Image:
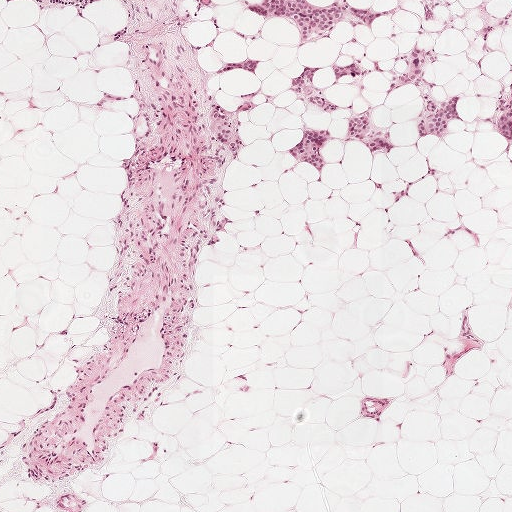
H&E-stained section of a sentinel lymph node (breast cancer), from a whole-slide image, viewed at about 5×: the field is about 1 mm across.
Question:
Show where the tumour is in this image.
Answer:
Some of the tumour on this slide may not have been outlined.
Boundaries of eight metastatic tumour regions, simplified and listed clockwise, largest first: region 1: (246, 0), (306, 0), (321, 8), (334, 0), (344, 0), (348, 6), (361, 9), (372, 8), (382, 12), (382, 16), (371, 28), (364, 26), (353, 28), (344, 18), (341, 18), (324, 34), (300, 46), (302, 26), (286, 17), (268, 19), (244, 8), (242, 4); region 2: (429, 98), (443, 103), (457, 98), (460, 119), (450, 122), (446, 134), (443, 136), (419, 137), (416, 134), (415, 127), (426, 112), (426, 99); region 3: (304, 129), (322, 130), (329, 133), (322, 153), (323, 163), (320, 175), (316, 169), (306, 163), (299, 162), (287, 150), (300, 143); region 4: (304, 67), (318, 69), (310, 77), (312, 86), (322, 93), (326, 100), (340, 109), (340, 115), (331, 115), (319, 112), (290, 91), (290, 83), (300, 79), (303, 73); region 5: (216, 110), (228, 118), (242, 135), (239, 150), (235, 156), (223, 148), (209, 131), (212, 114); region 6: (368, 115), (370, 119), (367, 138), (369, 140), (386, 141), (390, 143), (392, 149), (389, 151), (370, 151), (360, 142), (344, 136), (346, 123), (349, 119); region 7: (415, 46), (425, 53), (428, 60), (428, 66), (420, 76), (409, 83), (399, 83), (396, 82), (396, 76), (408, 70), (412, 50); region 8: (509, 96), (511, 98), (511, 109), (511, 110), (511, 140), (510, 140), (501, 136), (495, 125), (496, 121), (500, 116), (498, 103), (500, 100).
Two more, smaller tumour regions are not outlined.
About 5% of the image area is annotated as tumour.